Question: 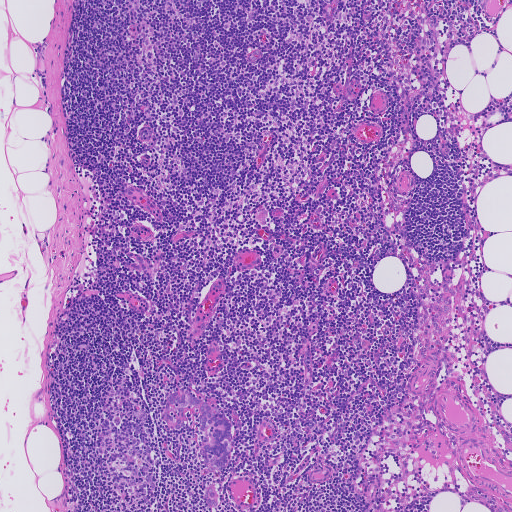
About what magnification does this crop show?

Choices:
 (A) about 5×
 (B) about 40×
 (C) about 2.5×
 (D) about 10×
 (E) about 20×

Answer: (A) about 5×
A 0.93-mm field of an H&E-stained sentinel lymph node from a breast-cancer patient (whole-slide image), shown at about 5×.
Two metastatic tumour regions, each outlined as a closed clockwise path in crop pixels (x, y), largest first: region 1: (182, 388), (216, 407), (232, 423), (232, 446), (226, 468), (210, 471), (204, 462), (203, 456), (199, 454), (201, 440), (205, 434), (198, 428), (200, 424), (199, 408), (191, 405), (186, 407), (184, 417), (186, 424), (177, 430), (167, 424), (163, 418), (169, 396); region 2: (209, 486), (212, 486), (219, 495), (219, 504), (217, 507), (208, 504), (204, 501), (203, 494).
The annotated tumour makes up under 5% of the crop.